Question: 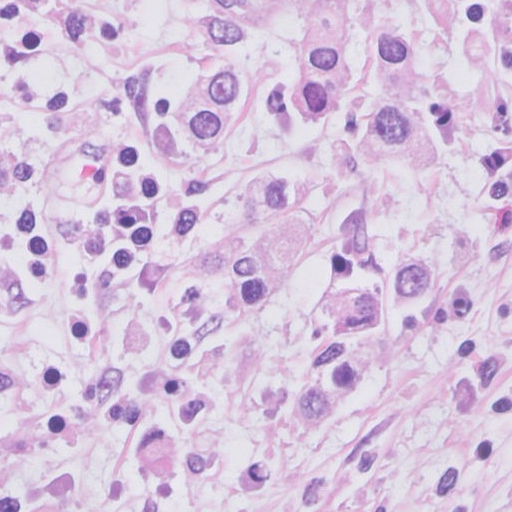
About what magnification does this crop show?

Choices:
 (A) about 2.5×
 (B) about 5×
 (C) about 10×
 (D) about 20×
 (E) about 40×

Answer: (E) about 40×
A 0.13-mm field of an H&E-stained sentinel lymph node from a breast-cancer patient (whole-slide image), shown at about 40×.
Tumour region outline (a closed clockwise path, crop pixels): (206, 0), (446, 0), (487, 121), (492, 270), (401, 393), (316, 435), (265, 388), (253, 222), (110, 164), (102, 96).
Tumour covers about 40% of the frame.